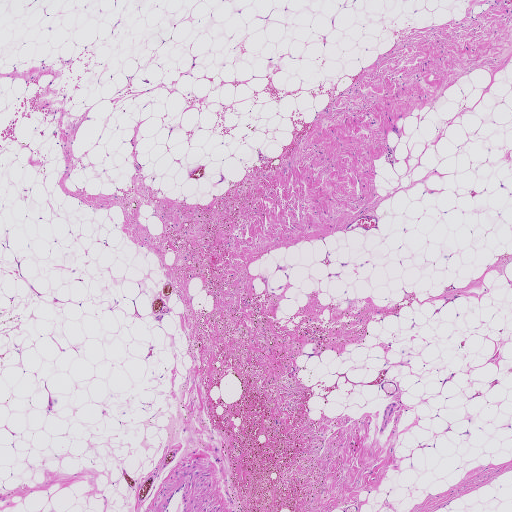
Lymph node section stained with H&E, from a whole-slide image of a breast-cancer sentinel node. Magnification about 2.5×, about 1.9 mm across the frame.